Question: 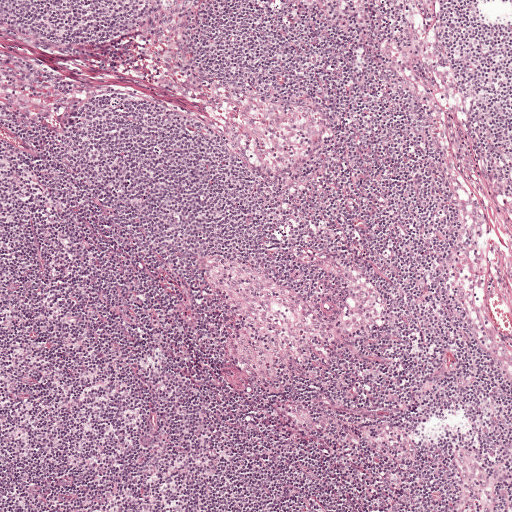
Which magnification is this H&E lymph node field most likely shown at?

Choices:
 (A) about 10×
 (B) about 20×
 (C) about 40×
 (D) about 5×
 (E) about 2.5×

Answer: (D) about 5×
Lymph node section stained with H&E, from a whole-slide image of a breast-cancer sentinel node. Magnification about 5×, about 1 mm across the frame.